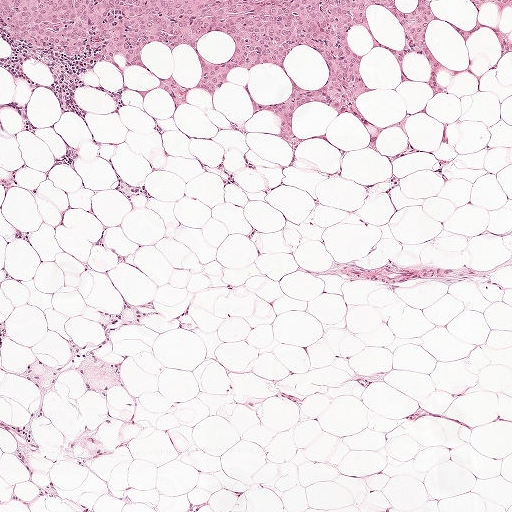
This is a crop of a whole-slide image: an H&E-stained breast-cancer sentinel lymph node section at roughly 5× magnification (the crop spans about 1 mm).
Question: Is there metastatic carcinoma in this field?
Answer: Yes.
Metastatic tumour outline, simplified to 7 points and listed clockwise in crop pixels (x, y): (472, 0), (511, 0), (511, 7), (506, 6), (492, 2), (484, 6), (476, 7).
One more annotated tumour region covers about 10% of the frame and lies mostly in its top half.
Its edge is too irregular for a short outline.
About 10% of the image area is annotated as tumour.